Question: 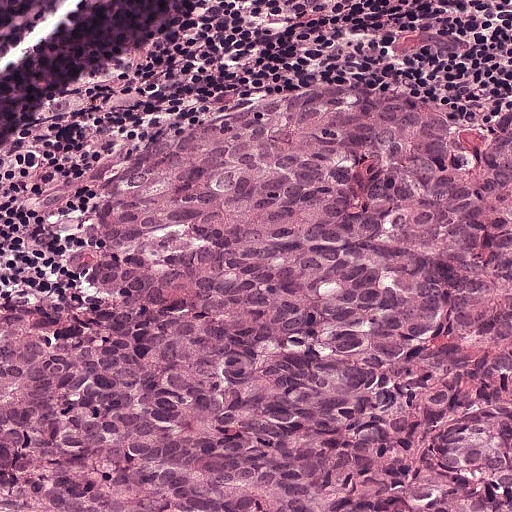
This is a crop of a whole-slide image: an H&E-stained breast-cancer sentinel lymph node section at roughly 20× magnification (the crop spans about 0.25 mm).
Estimate the proportion of this field that is metastatic tumour.

Choices:
 (A) about 5% or less
 (B) none: no tumour is outlined
 (C) about 50% or more
 (D) about 10% to 20%
 (E) about 25% to 45%

Answer: (C) about 50% or more
About 70% of the field is tumour.
One metastatic tumour region; its boundary, reduced to 12 corners and listed clockwise: (271, 98), (380, 98), (466, 120), (508, 109), (511, 511), (34, 511), (0, 500), (0, 318), (34, 316), (76, 286), (96, 238), (100, 170).